Question: 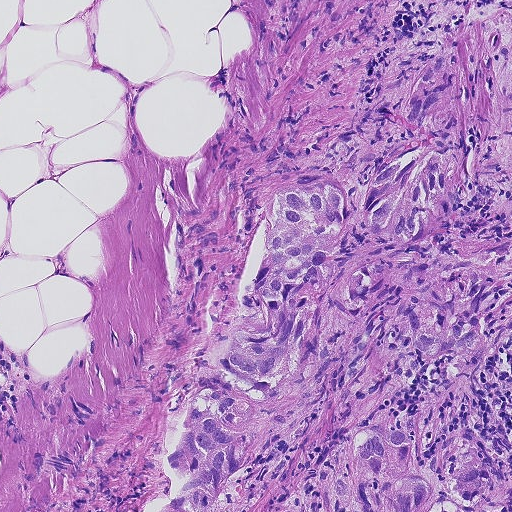
This is a crop of a whole-slide image: an H&E-stained breast-cancer sentinel lymph node section at roughly 10× magnification (the crop spans about 0.46 mm).
What fraction of the image area is metastatic tumour?

Choices:
 (A) about 10% to 20%
 (B) about 25% to 45%
 (C) none: no tumour is outlined
 (D) about 50% or more
 (E) about 5% or less

Answer: (B) about 25% to 45%
About 45% of the field is tumour.
Tumour region outline (a closed clockwise path, crop pixels): (489, 0), (511, 0), (511, 511), (155, 511), (183, 489), (168, 454), (190, 385), (255, 266), (283, 173), (365, 106), (400, 94), (478, 7), (503, 4).